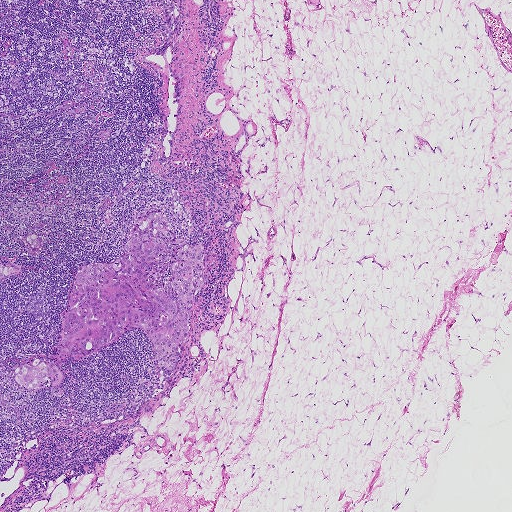
This is a crop of a whole-slide image: an H&E-stained breast-cancer sentinel lymph node section at roughly 2.5× magnification (the crop spans about 1.9 mm).
Outlines of four tumour regions, largest first (closed clockwise paths, crop pixels): region 1: (155, 209), (162, 213), (174, 234), (188, 246), (203, 249), (207, 282), (190, 310), (185, 348), (172, 373), (164, 373), (159, 366), (152, 340), (136, 328), (82, 358), (65, 356), (60, 350), (63, 315), (79, 268), (116, 260), (139, 217); region 2: (30, 357), (39, 358), (55, 365), (61, 372), (62, 381), (56, 387), (56, 391), (60, 389), (64, 391), (64, 395), (55, 396), (51, 388), (49, 380), (34, 389), (21, 386), (15, 380), (13, 371), (18, 364); region 3: (0, 262), (17, 265), (19, 267), (17, 272), (0, 279); region 4: (33, 233), (37, 234), (40, 237), (41, 241), (41, 245), (37, 248), (33, 248), (29, 247), (24, 240), (25, 235).
About 5% of this field is tumour.